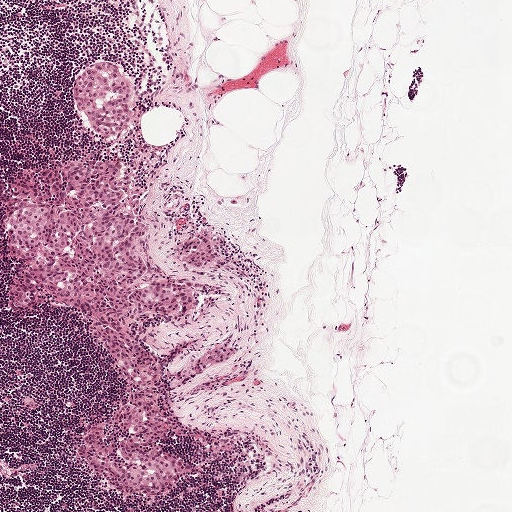
H&E-stained section of a sentinel lymph node (breast cancer), from a whole-slide image, viewed at about 5×: the field is about 1 mm across.
Outlines of four tumour regions, largest first (closed clockwise paths, crop pixels): region 1: (81, 158), (110, 162), (149, 225), (150, 265), (195, 297), (183, 313), (138, 318), (170, 420), (158, 446), (188, 468), (162, 496), (138, 501), (76, 462), (84, 434), (125, 400), (79, 315), (7, 310), (21, 266), (1, 219); region 2: (99, 61), (105, 63), (122, 70), (129, 80), (135, 95), (135, 103), (127, 130), (121, 136), (112, 139), (97, 138), (79, 116), (73, 101), (72, 86), (79, 72); region 3: (200, 231), (208, 236), (219, 248), (219, 255), (215, 261), (192, 269), (182, 263), (178, 252), (183, 241); region 4: (229, 338), (236, 352), (208, 374), (193, 375), (190, 368), (194, 358), (214, 344).
About 15% of this field is tumour.